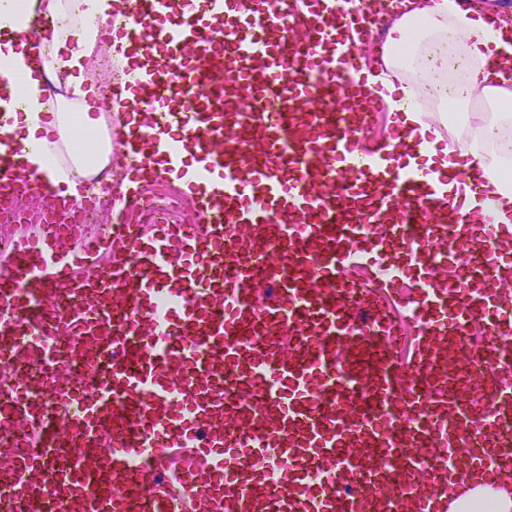
This is a crop of a whole-slide image: an H&E-stained breast-cancer sentinel lymph node section at roughly 20× magnification (the crop spans about 0.23 mm).